Question: 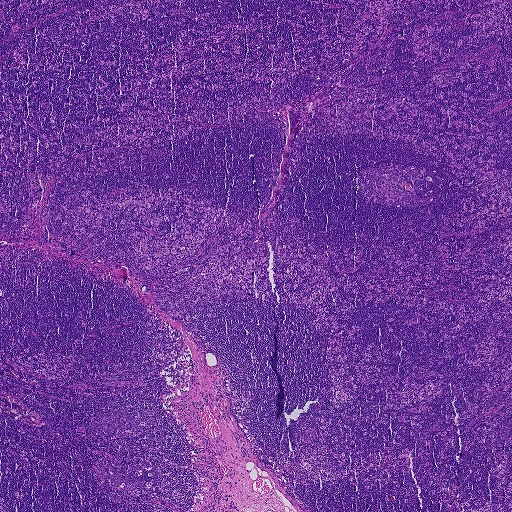
At roughly what magnification is this field shown?

Choices:
 (A) about 2.5×
 (B) about 10×
 (C) about 40×
 (D) about 20×
 (E) about 5×

Answer: (A) about 2.5×
A 1.9-mm field of an H&E-stained sentinel lymph node from a breast-cancer patient (whole-slide image), shown at about 2.5×.